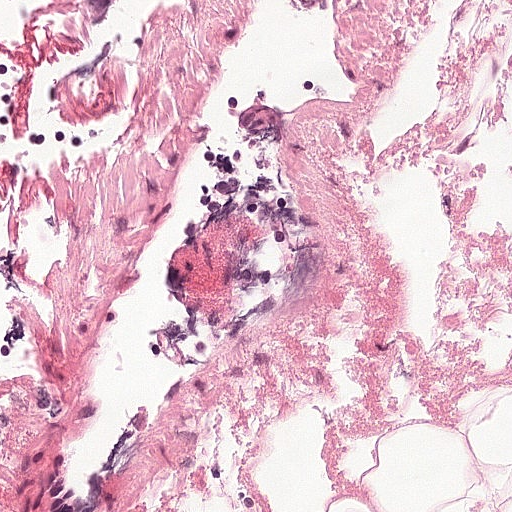
A 0.25-mm field of an H&E-stained sentinel lymph node from a breast-cancer patient (whole-slide image), shown at about 20×.